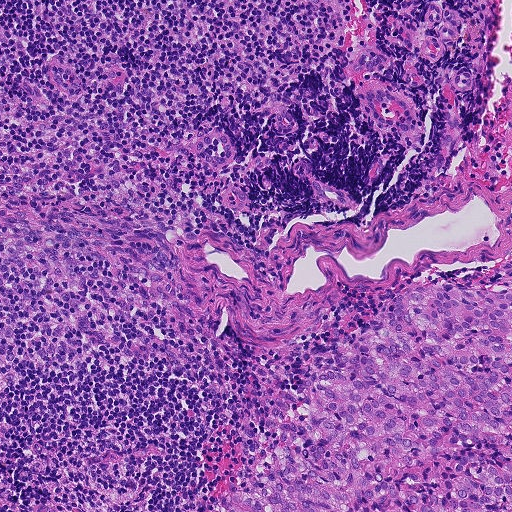
This is a crop of a whole-slide image: an H&E-stained breast-cancer sentinel lymph node section at roughly 10× magnification (the crop spans about 0.46 mm).
Question: Which parts of this field are metastatic tumour? Answer with the outline of each region, in pixels.
Answer: One metastatic tumour region; its boundary, reduced to 8 corners and listed clockwise: (418, 288), (511, 288), (511, 511), (208, 511), (224, 488), (261, 476), (285, 412), (381, 309).
About 20% of this field is tumour.